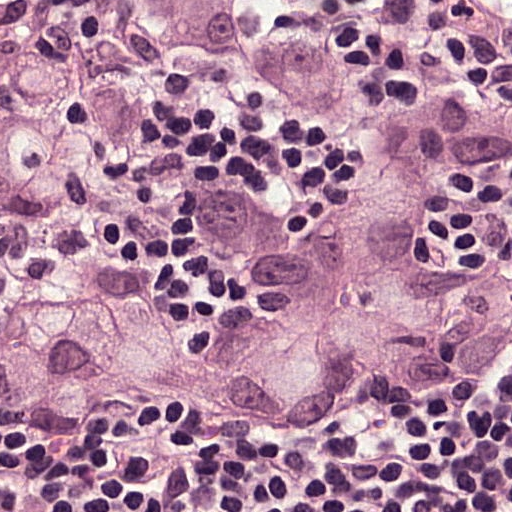
This is a crop of a whole-slide image: an H&E-stained breast-cancer sentinel lymph node section at roughly 40× magnification (the crop spans about 0.12 mm).
One metastatic tumour region; its boundary, reduced to 15 corners and listed clockwise: (349, 0), (373, 67), (511, 80), (511, 154), (465, 167), (475, 230), (511, 246), (507, 383), (328, 421), (252, 420), (199, 396), (78, 420), (0, 391), (0, 34), (39, 6).
Tumour covers about 75% of the frame.